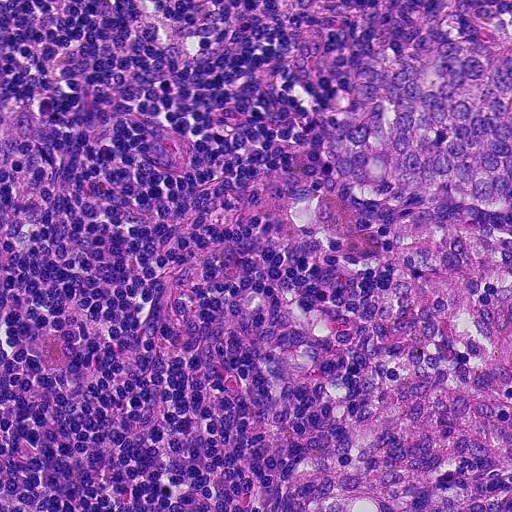
Lymph node section stained with H&E, from a whole-slide image of a breast-cancer sentinel node. Magnification about 20×, about 0.23 mm across the frame.
Question: Outline the metastatic carcinoma in this image, as closed paths of (x, y) pixel coordinates.
Answer: Metastatic tumour outline, simplified to 11 points and listed clockwise in crop pixels (x, y): (511, 14), (511, 511), (281, 511), (278, 486), (334, 444), (384, 368), (370, 334), (383, 230), (333, 179), (314, 110), (394, 40).
Tumour covers about 30% of the frame.